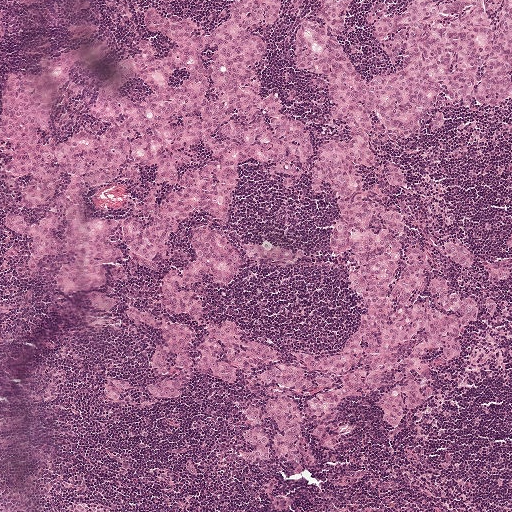
H&E-stained section of a sentinel lymph node (breast cancer), from a whole-slide image, viewed at about 5×: the field is about 1 mm across.
Three metastatic tumour regions, each outlined as a closed clockwise path in crop pixels (x, y), largest first: region 1: (128, 306), (136, 308), (166, 324), (183, 323), (195, 332), (194, 342), (187, 350), (190, 370), (189, 380), (181, 393), (162, 398), (152, 396), (144, 389), (143, 387), (149, 383), (166, 381), (176, 375), (178, 370), (173, 363), (171, 353), (164, 356), (168, 370), (164, 376), (160, 375), (151, 368), (150, 359), (152, 352), (157, 346), (165, 341), (157, 332), (126, 318), (124, 315), (125, 308); region 2: (253, 405), (256, 409), (269, 450), (266, 462), (257, 465), (247, 465), (241, 460), (238, 456), (242, 452), (252, 449), (252, 446), (244, 442), (242, 435), (244, 429), (249, 424), (248, 421), (243, 418), (242, 409), (244, 406); region 3: (446, 241), (466, 249), (471, 254), (471, 266), (466, 269), (459, 269), (452, 265), (441, 255).
One more annotated tumour region covers about 40% of the frame and lies across most of its width and height.
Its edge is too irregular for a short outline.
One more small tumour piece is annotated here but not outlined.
About 45% of this field is tumour.